A 0.23-mm field of an H&E-stained sentinel lymph node from a breast-cancer patient (whole-slide image), shown at about 20×.
Question: 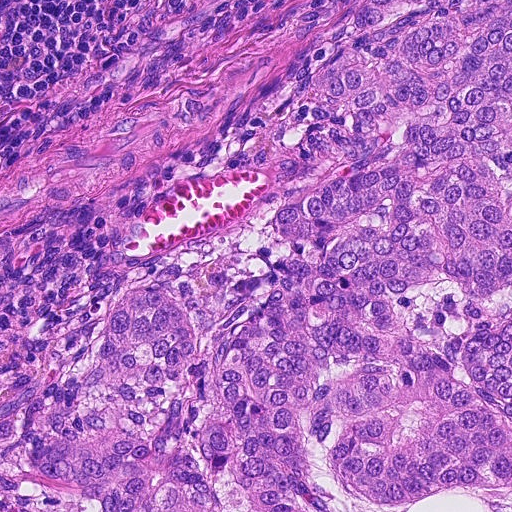
Estimate the proportion of this field that is metastatic tumour.

Choices:
 (A) about 5% or less
 (B) about 10% to 20%
 (C) none: no tumour is outlined
 (D) about 50% or more
 (E) about 25% to 45%

Answer: (D) about 50% or more
One metastatic tumour region; its boundary, reduced to 20 corners and listed clockwise: (511, 0), (511, 511), (100, 511), (30, 469), (10, 448), (14, 418), (29, 394), (84, 372), (120, 296), (160, 260), (240, 261), (244, 289), (265, 280), (289, 238), (271, 217), (280, 191), (248, 144), (261, 119), (344, 44), (393, 16).
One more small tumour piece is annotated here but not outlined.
About 65% of the field is tumour.